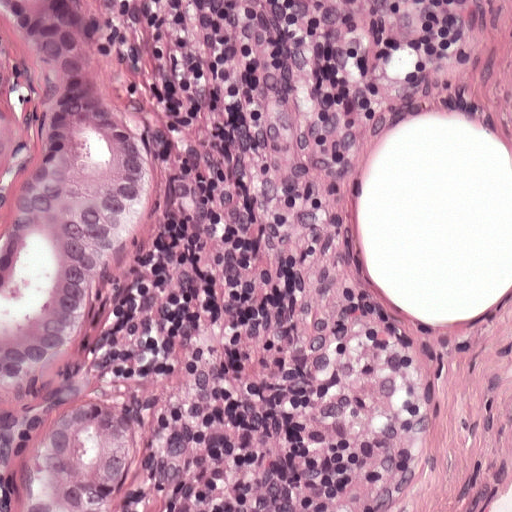
Lymph node section stained with H&E, from a whole-slide image of a breast-cancer sentinel node. Magnification about 20×, about 0.25 mm across the frame.
Question: Which parts of this field are metastatic tumour? Answer with the outline of each region, in pixels.
Answer: The outlined metastatic tumour's edge, as a closed clockwise path of 7 points: (0, 0), (120, 0), (183, 93), (202, 214), (114, 297), (154, 511), (0, 511).
The annotated tumour makes up about 30% of the crop.